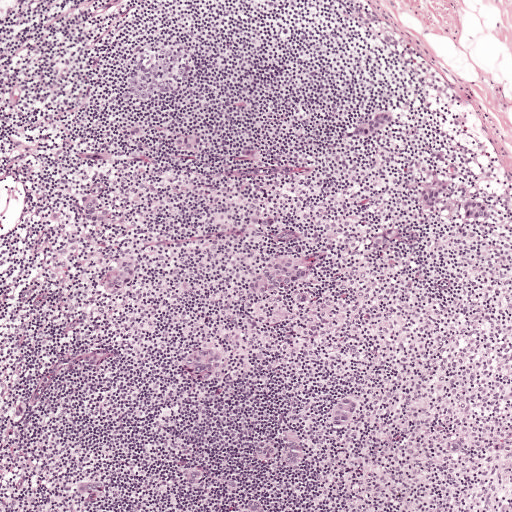
Lymph node section stained with H&E, from a whole-slide image of a breast-cancer sentinel node. Magnification about 5×, about 1 mm across the frame.
The eight largest tumour regions' boundaries, simplified and listed clockwise, largest first: region 1: (279, 253), (292, 253), (306, 257), (310, 256), (318, 261), (318, 272), (307, 280), (262, 297), (249, 297), (236, 293), (233, 282), (264, 256); region 2: (96, 181), (108, 185), (109, 202), (121, 213), (131, 210), (131, 223), (120, 228), (108, 230), (92, 228), (82, 220), (77, 207), (78, 196), (83, 186); region 3: (265, 437), (304, 443), (311, 454), (305, 466), (294, 472), (282, 472), (271, 470), (260, 464), (250, 455), (252, 441); region 4: (193, 343), (205, 344), (217, 347), (227, 354), (226, 367), (216, 376), (204, 380), (188, 379), (178, 374), (172, 360), (177, 348); region 5: (352, 389), (363, 393), (366, 405), (364, 416), (355, 429), (341, 435), (328, 434), (325, 421), (326, 407), (335, 396); region 6: (126, 252), (138, 257), (143, 271), (135, 281), (121, 291), (107, 294), (95, 286), (96, 274), (105, 264), (114, 255); region 7: (474, 197), (487, 200), (493, 204), (493, 215), (489, 226), (475, 229), (462, 227), (453, 220), (453, 206), (462, 198); region 8: (438, 180), (450, 181), (455, 186), (450, 198), (426, 211), (415, 210), (409, 198), (413, 186), (424, 181).
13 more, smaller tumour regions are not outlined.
The annotated tumour makes up about 5% of the crop.